Image:
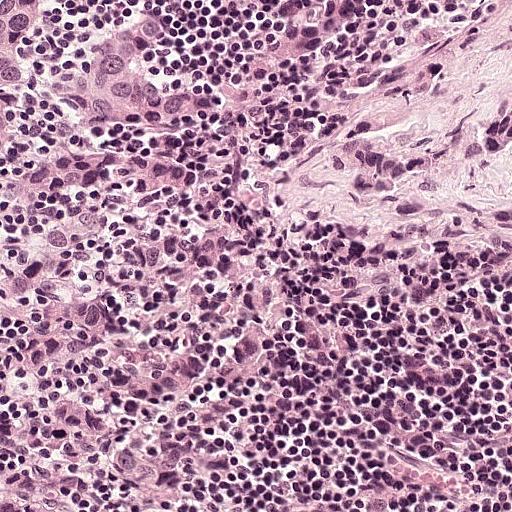
A 0.25-mm field of an H&E-stained sentinel lymph node from a breast-cancer patient (whole-slide image), shown at about 20×.
Question:
Is there metastatic carcinoma in this field?
Answer:
Yes.
Boundaries of two metastatic tumour regions, simplified and listed clockwise, largest first: region 1: (0, 0), (59, 0), (64, 106), (72, 66), (94, 32), (176, 10), (192, 32), (156, 68), (270, 90), (256, 176), (292, 350), (274, 356), (274, 378), (234, 437), (220, 509), (0, 511); region 2: (511, 95), (511, 148), (488, 162), (468, 159), (464, 152), (464, 139), (468, 128), (480, 122), (490, 107), (503, 97).
About 50% of the image area is annotated as tumour.